H&E-stained section of a sentinel lymph node (breast cancer), from a whole-slide image, viewed at about 10×: the field is about 0.5 mm across.
Image:
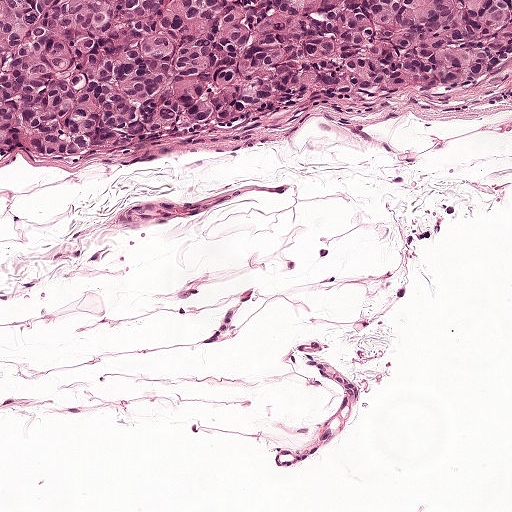
Question:
Show where the tumour is in this image.
Answer:
Metastatic tumour outline, simplified to 8 points and listed clockwise in crop pixels (x, y): (0, 0), (511, 0), (511, 53), (443, 91), (361, 101), (301, 91), (148, 150), (4, 161).
Tumour covers about 25% of the frame.